Question: 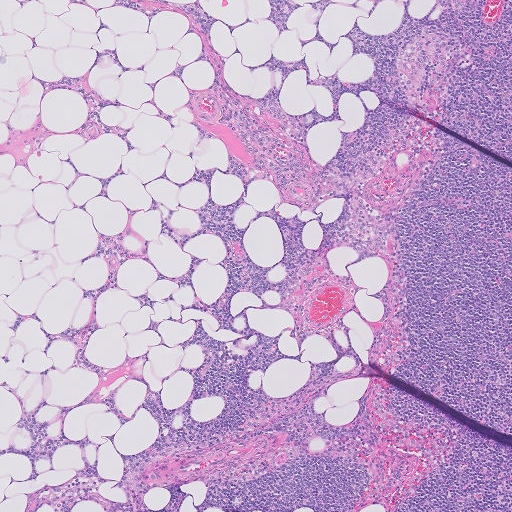
At roughly what magnification is this field shown?

Choices:
 (A) about 10×
 (B) about 20×
 (C) about 2.5×
 (D) about 5×
 (E) about 40×

Answer: (D) about 5×
A 1.0-mm field of an H&E-stained sentinel lymph node from a breast-cancer patient (whole-slide image), shown at about 5×.